Image:
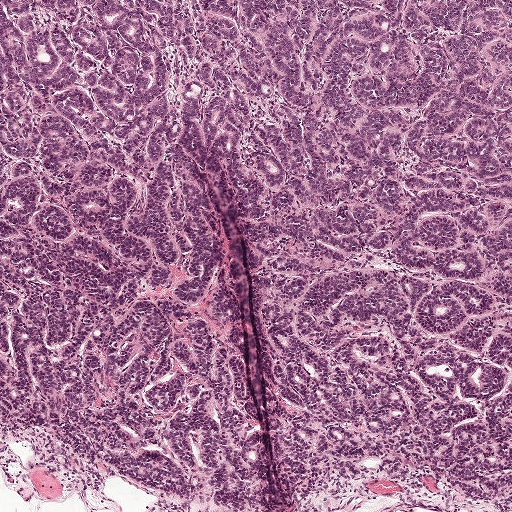
H&E-stained section of a sentinel lymph node (breast cancer), from a whole-slide image, viewed at about 5×: the field is about 1 mm across.
Question:
Which parts of this field are metastatic tumour?
Answer:
The outlined metastatic tumour's edge, as a closed clockwise path of 14 points: (0, 0), (511, 0), (511, 490), (463, 490), (415, 467), (291, 511), (260, 270), (203, 164), (245, 323), (262, 446), (252, 506), (153, 490), (33, 427), (0, 434).
About 90% of this field is tumour.